Question: 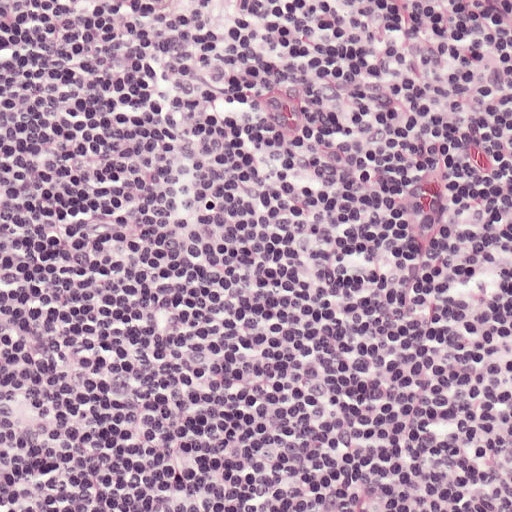
Which magnification is this H&E lymph node field most likely shown at?

Choices:
 (A) about 20×
 (B) about 40×
 (C) about 2.5×
 (D) about 5×
 (E) about 10×

Answer: (A) about 20×
A 0.25-mm field of an H&E-stained sentinel lymph node from a breast-cancer patient (whole-slide image), shown at about 20×.